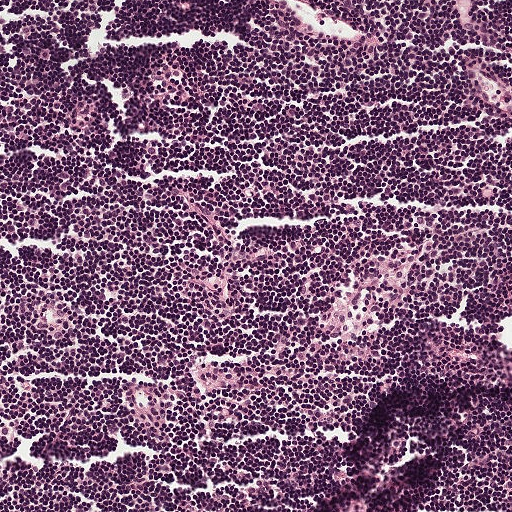
Lymph node section stained with H&E, from a whole-slide image of a breast-cancer sentinel node. Magnification about 10×, about 0.5 mm across the frame.